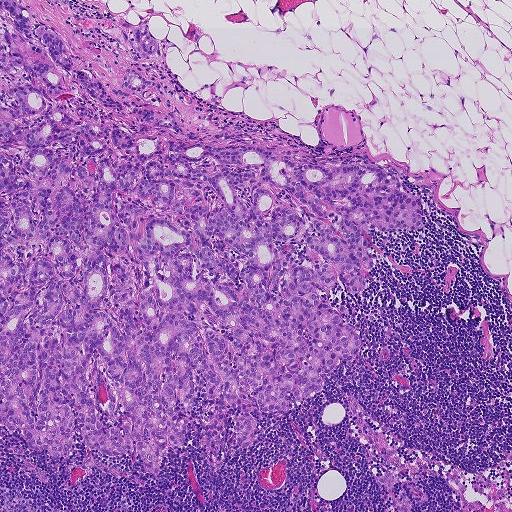
This is a crop of a whole-slide image: an H&E-stained breast-cancer sentinel lymph node section at roughly 5× magnification (the crop spans about 0.93 mm).
One metastatic tumour region; its boundary, reduced to 23 corners and listed clockwise: (0, 0), (112, 94), (128, 67), (156, 83), (131, 94), (154, 108), (144, 136), (381, 168), (422, 202), (418, 230), (367, 224), (365, 292), (317, 288), (350, 307), (360, 352), (301, 405), (252, 414), (250, 447), (205, 381), (156, 476), (79, 431), (64, 460), (3, 426).
Tumour covers about 45% of the frame.